A 0.46-mm field of an H&E-stained sentinel lymph node from a breast-cancer patient (whole-slide image), shown at about 10×.
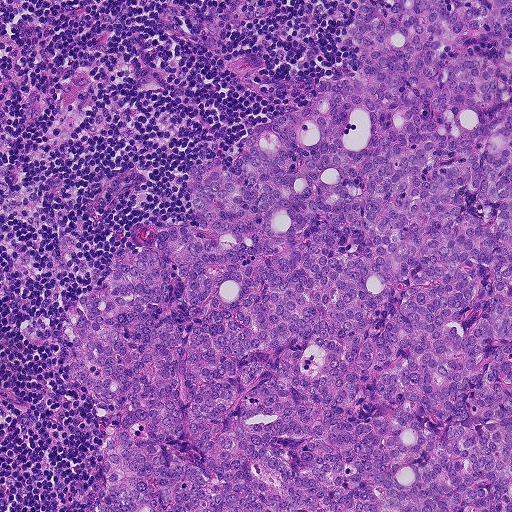
The outlined metastatic tumour's edge, as a closed clockwise path of 19 points: (357, 0), (511, 0), (511, 511), (95, 511), (104, 432), (84, 389), (22, 325), (36, 312), (72, 314), (114, 258), (156, 225), (197, 228), (184, 170), (239, 155), (261, 123), (354, 60), (359, 50), (341, 43), (341, 30).
About 65% of the image area is annotated as tumour.